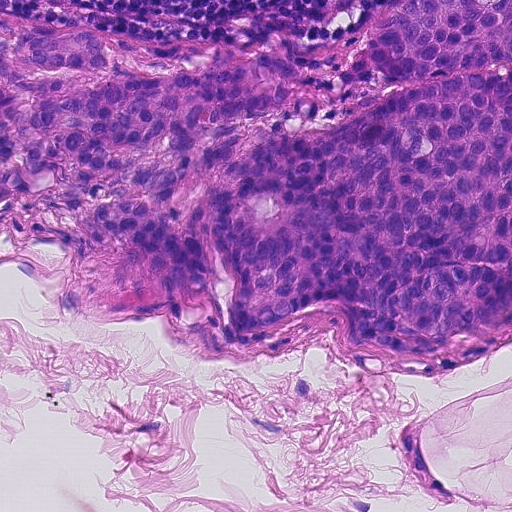
A 0.23-mm field of an H&E-stained sentinel lymph node from a breast-cancer patient (whole-slide image), shown at about 20×.
Metastatic tumour outline, simplified to 17 points and listed clockwise in crop pixels (x, y): (396, 0), (511, 0), (511, 336), (450, 368), (410, 371), (372, 358), (344, 330), (334, 302), (266, 342), (225, 342), (91, 232), (0, 205), (0, 8), (154, 47), (234, 45), (272, 58), (311, 52).
Tumour covers about 55% of the frame.